Image:
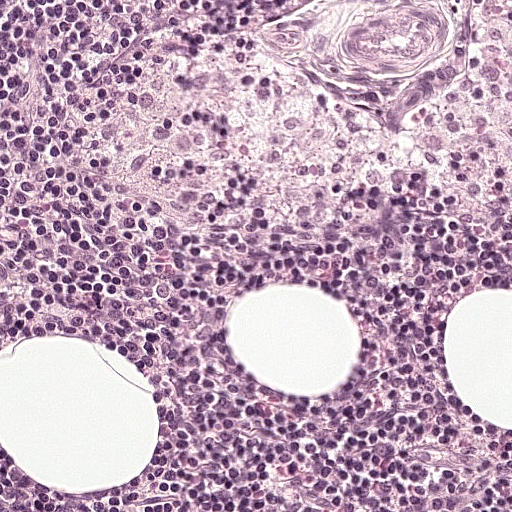
H&E-stained section of a sentinel lymph node (breast cancer), from a whole-slide image, viewed at about 20×: the field is about 0.25 mm across.
Question:
Is there metastatic carcinoma in this field?
Answer:
No, this field holds no outlined metastasis.